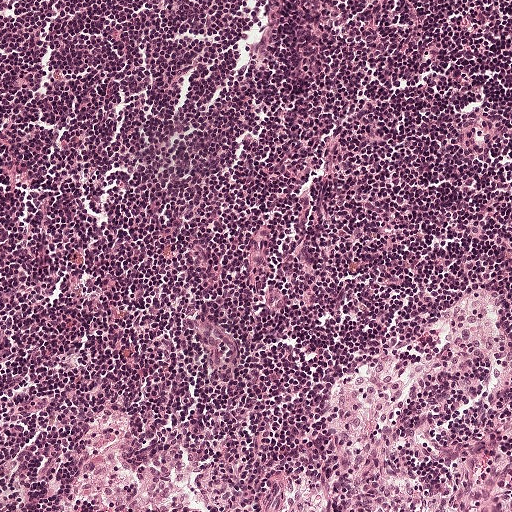
H&E-stained section of a sentinel lymph node (breast cancer), from a whole-slide image, viewed at about 10×: the field is about 0.5 mm across.
Question: Is any metastatic breast cancer visible in this crop?
Answer: No: no metastatic tumour is outlined anywhere in this field.